A 1-mm field of an H&E-stained sentinel lymph node from a breast-cancer patient (whole-slide image), shown at about 5×.
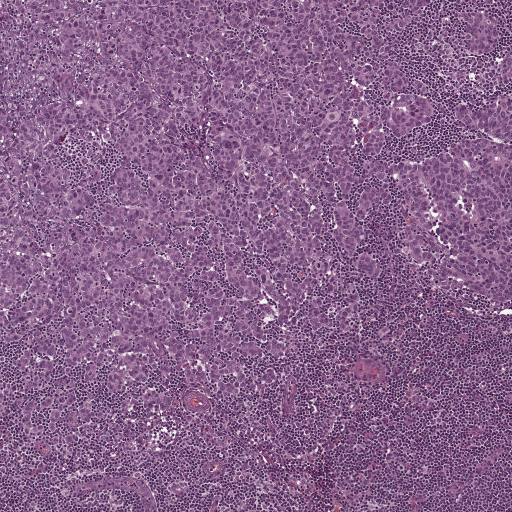
Boundaries of two metastatic tumour regions, simplified and listed clockwise, largest first: region 1: (0, 0), (453, 0), (400, 35), (400, 62), (436, 87), (433, 123), (382, 157), (468, 135), (451, 113), (492, 105), (511, 44), (511, 302), (430, 288), (384, 216), (369, 243), (386, 271), (356, 327), (295, 332), (257, 403), (188, 388), (153, 418), (3, 444); region 2: (453, 0), (511, 0), (511, 3), (501, 8), (498, 18), (503, 39), (492, 54), (483, 60), (467, 59), (452, 16), (467, 6).
Tumour covers about 70% of the frame.